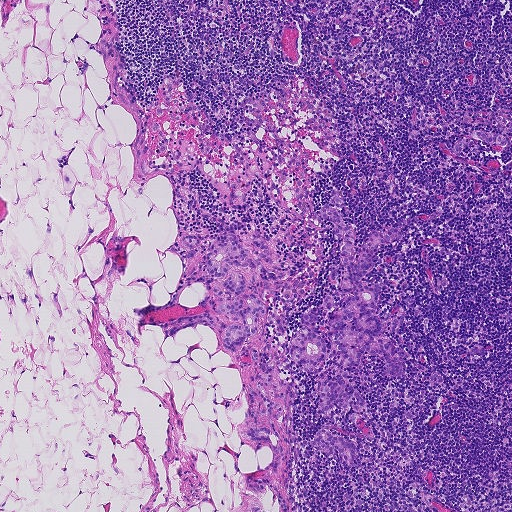
A 0.93-mm field of an H&E-stained sentinel lymph node from a breast-cancer patient (whole-slide image), shown at about 5×.
Boundaries of two metastatic tumour regions, simplified and listed clockwise, largest first: region 1: (225, 230), (262, 237), (278, 252), (273, 269), (261, 265), (264, 282), (294, 276), (315, 286), (294, 299), (264, 292), (265, 319), (244, 346), (272, 339), (278, 371), (294, 384), (289, 511), (248, 511), (255, 497), (237, 489), (237, 478), (272, 459), (271, 449), (252, 449), (238, 435), (248, 404), (212, 329), (193, 325), (161, 345), (160, 327), (141, 326), (141, 336), (131, 309), (158, 306), (171, 292), (183, 234), (209, 254); region 2: (333, 194), (359, 247), (376, 228), (406, 235), (375, 251), (362, 279), (385, 282), (383, 318), (406, 311), (382, 337), (400, 346), (410, 360), (428, 368), (443, 377), (444, 380), (430, 388), (436, 374), (408, 360), (405, 378), (385, 377), (362, 357), (349, 384), (374, 436), (351, 439), (352, 468), (312, 448), (324, 424), (360, 432), (348, 406), (318, 411), (320, 372), (298, 367), (288, 338), (318, 307), (330, 349), (322, 304), (342, 268), (320, 209).
About 10% of the image area is annotated as tumour.